H&E-stained section of a sentinel lymph node (breast cancer), from a whole-slide image, viewed at about 10×: the field is about 0.5 mm across.
Image:
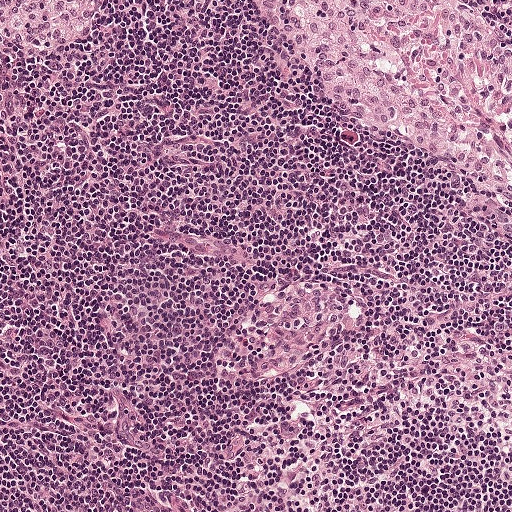
Question:
Is any metastatic breast cancer visible in this crop?
Answer:
No. No metastatic tumour is outlined in this field.